Image:
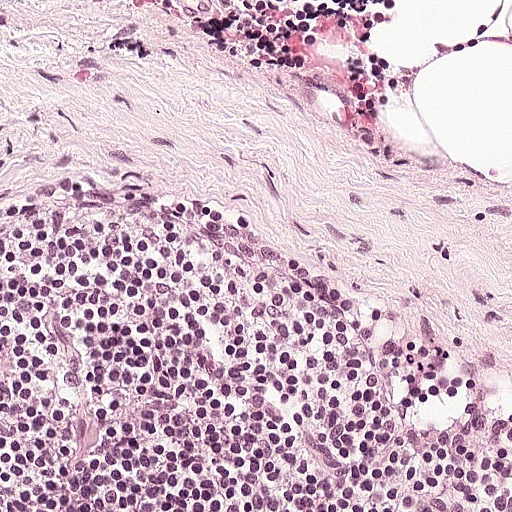
Lymph node section stained with H&E, from a whole-slide image of a breast-cancer sentinel node. Magnification about 20×, about 0.25 mm across the frame.
Question:
Is any metastatic breast cancer visible in this crop?
Answer:
No. No metastatic tumour is outlined in this field.